Lymph node section stained with H&E, from a whole-slide image of a breast-cancer sentinel node. Magnification about 20×, about 0.23 mm across the frame.
Question: 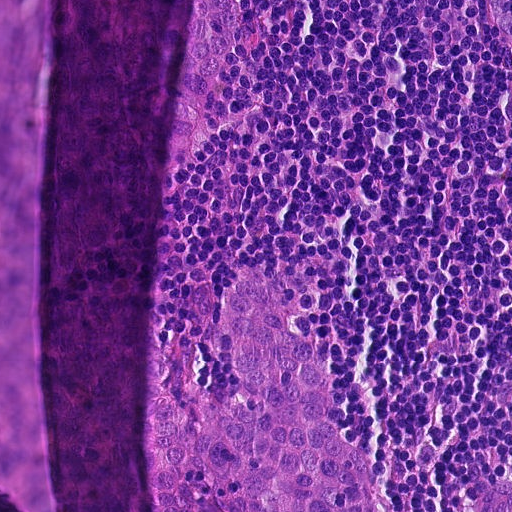
Roughly what share of this field is metastatic tumour?

Choices:
 (A) about 5% or less
 (B) about 10% to 20%
 (C) about 50% or more
 (D) about 25% to 45%
 (E) none: no tumour is outlined

Answer: (B) about 10% to 20%
About 15% of the field is tumour.
Outlines of two tumour regions, largest first (closed clockwise paths, crop pixels): region 1: (260, 259), (283, 282), (288, 315), (306, 344), (329, 366), (344, 433), (366, 458), (374, 511), (261, 511), (238, 498), (194, 497), (193, 511), (151, 511), (154, 324), (156, 334), (188, 331), (208, 396), (245, 402), (226, 376), (221, 308), (230, 274); region 2: (495, 470), (511, 480), (511, 511), (471, 511), (478, 494).